Lymph node section stained with H&E, from a whole-slide image of a breast-cancer sentinel node. Magnification about 20×, about 0.23 mm across the frame.
Question: 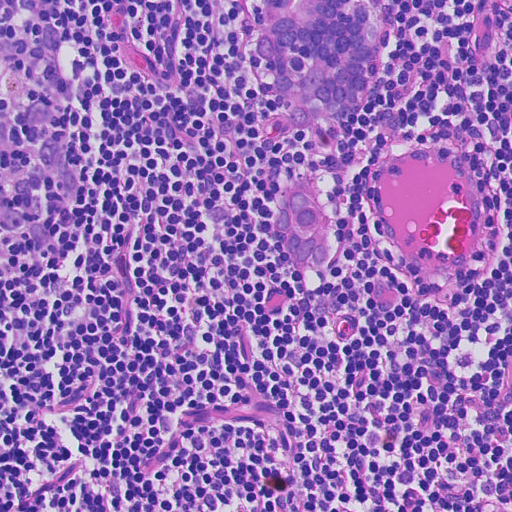
Roughly what share of this field is metastatic tumour?

Choices:
 (A) about 10% to 20%
 (B) about 25% to 45%
 (C) about 50% or more
 (D) about 5% or less
 (E) none: no tumour is outlined

Answer: (D) about 5% or less
About 5% of the field is tumour.
Outlines of two tumour regions, largest first (closed clockwise paths, crop pixels): region 1: (385, 0), (387, 22), (362, 109), (347, 118), (298, 126), (272, 86), (270, 65), (253, 53), (262, 1); region 2: (294, 184), (306, 184), (334, 220), (331, 240), (334, 256), (324, 270), (307, 268), (272, 242), (270, 215).